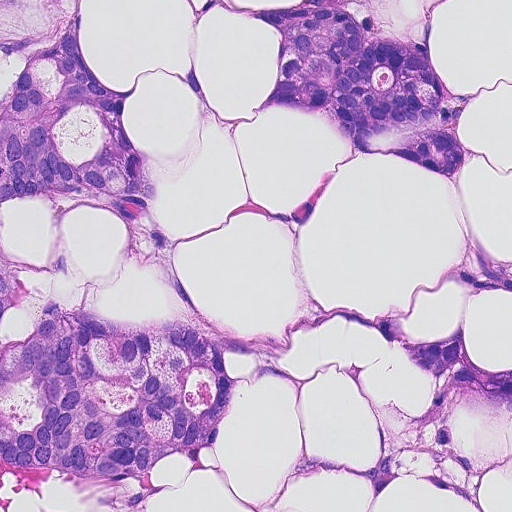
Lymph node section stained with H&E, from a whole-slide image of a breast-cancer sentinel node. Magnification about 20×, about 0.23 mm across the frame.
Boundaries of four metastatic tumour regions, simplified and listed clockwise, largest first: region 1: (0, 219), (40, 290), (92, 315), (227, 334), (396, 309), (406, 334), (460, 322), (465, 350), (511, 373), (511, 467), (476, 501), (408, 477), (372, 504), (340, 471), (290, 484), (293, 458), (372, 467), (372, 402), (424, 417), (398, 346), (320, 322), (187, 458), (106, 481), (0, 459); region 2: (0, 0), (84, 0), (82, 51), (122, 90), (132, 88), (124, 114), (135, 139), (162, 162), (162, 221), (203, 311), (178, 305), (158, 284), (128, 240), (120, 214), (40, 193), (14, 195), (0, 219); region 3: (452, 0), (430, 16), (430, 46), (438, 74), (460, 91), (476, 93), (466, 119), (466, 146), (484, 159), (461, 172), (456, 183), (409, 158), (352, 159), (339, 134), (316, 119), (290, 111), (244, 113), (275, 68), (276, 41), (258, 20), (234, 9), (178, 2); region 4: (469, 234), (488, 251), (511, 259), (511, 296), (507, 294), (480, 294), (452, 284), (455, 258).
About 45% of this field is tumour.